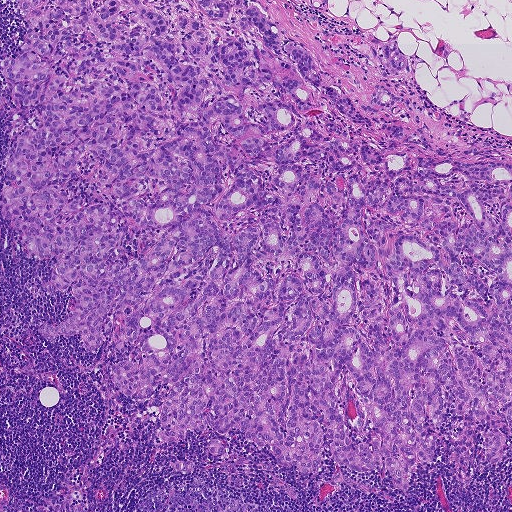
This is a crop of a whole-slide image: an H&E-stained breast-cancer sentinel lymph node section at roughly 5× magnification (the crop spans about 0.93 mm).
Question: Show where the tumour is in this image.
Answer: Two metastatic tumour regions, each outlined as a closed clockwise path in crop pixels (x, y), largest first: region 1: (17, 0), (252, 0), (352, 105), (405, 99), (380, 110), (393, 152), (511, 164), (503, 457), (454, 397), (405, 492), (235, 428), (221, 454), (208, 425), (153, 446), (162, 402), (108, 376), (128, 350), (38, 333), (74, 304), (0, 211), (42, 118), (12, 104); region 2: (194, 461), (195, 471), (186, 475), (176, 473), (168, 466), (168, 463), (174, 462).
Tumour covers about 70% of the frame.